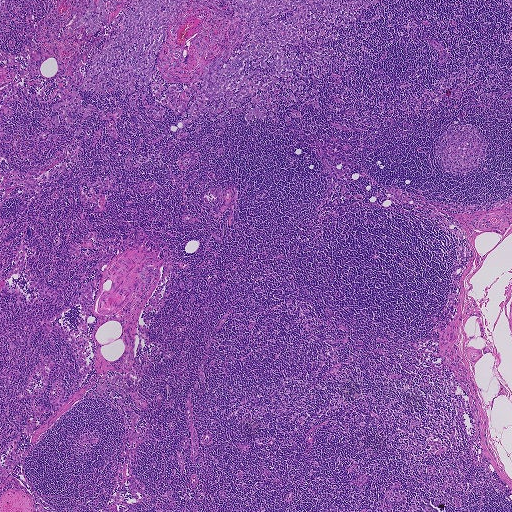
Lymph node section stained with H&E, from a whole-slide image of a breast-cancer sentinel node. Magnification about 2.5×, about 1.9 mm across the frame.
Two metastatic tumour regions, each outlined as a closed clockwise path in crop pixels (x, y), largest first: region 1: (132, 0), (378, 0), (358, 10), (363, 21), (330, 24), (335, 38), (283, 46), (334, 52), (321, 79), (292, 72), (316, 90), (316, 109), (287, 89), (300, 98), (287, 106), (275, 85), (261, 107), (275, 115), (245, 124), (256, 103), (245, 96), (217, 135), (216, 113), (176, 124), (181, 114), (161, 100), (180, 83), (159, 74), (160, 96), (150, 80), (146, 95), (145, 73), (130, 93), (110, 80), (94, 95), (79, 90), (92, 112), (48, 127); region 2: (83, 0), (126, 0), (105, 16), (104, 18), (108, 24), (101, 26), (97, 32), (88, 34), (80, 26), (78, 33), (71, 34), (68, 28), (73, 23), (75, 9), (82, 5).
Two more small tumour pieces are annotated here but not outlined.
About 10% of this field is tumour.